This is a crop of a whole-slide image: an H&E-stained breast-cancer sentinel lymph node section at roughly 2.5× magnification (the crop spans about 1.9 mm).
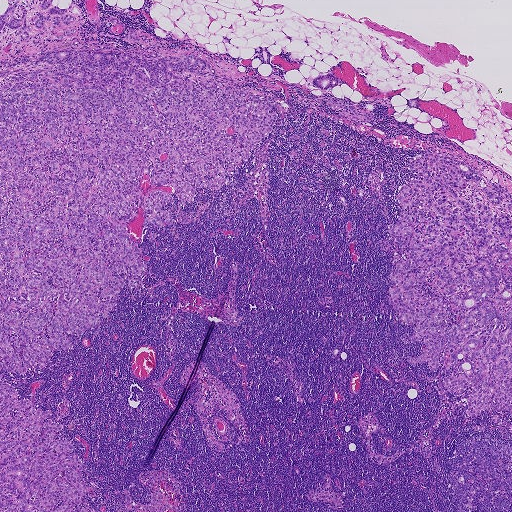
Boundaries of six metastatic tumour regions, simplified and listed clockwise, largest first: region 1: (109, 45), (198, 53), (238, 87), (272, 93), (271, 131), (221, 190), (196, 188), (185, 206), (171, 194), (155, 243), (143, 227), (142, 284), (125, 284), (45, 368), (4, 372), (0, 59); region 2: (447, 153), (511, 194), (511, 416), (504, 409), (495, 422), (492, 408), (464, 418), (468, 396), (442, 383), (452, 370), (407, 362), (424, 347), (423, 338), (410, 338), (417, 325), (404, 325), (387, 300), (389, 279), (408, 254), (394, 247), (397, 187), (413, 178), (408, 163), (422, 155); region 3: (0, 379), (14, 388), (18, 400), (33, 396), (37, 398), (36, 409), (44, 411), (48, 408), (51, 412), (48, 419), (61, 423), (62, 428), (57, 432), (59, 436), (74, 441), (71, 454), (79, 454), (86, 466), (86, 471), (81, 471), (86, 487), (82, 501), (71, 511), (0, 511); region 4: (0, 0), (53, 0), (55, 6), (68, 8), (65, 14), (79, 20), (72, 26), (77, 28), (76, 33), (62, 39), (52, 39), (48, 33), (41, 40), (37, 32), (32, 31), (29, 33), (29, 42), (24, 42), (17, 35), (20, 26), (11, 29), (5, 24), (0, 31); region 5: (332, 97), (334, 102), (345, 103), (347, 106), (352, 104), (357, 106), (357, 111), (367, 110), (372, 112), (374, 117), (372, 121), (357, 122), (338, 114), (342, 109), (334, 110), (326, 106), (327, 98); region 6: (127, 28), (146, 33), (155, 37), (155, 39), (142, 38), (143, 40), (145, 40), (148, 42), (154, 41), (160, 43), (158, 47), (153, 47), (148, 47), (138, 43), (128, 43), (122, 38), (128, 35), (128, 32).
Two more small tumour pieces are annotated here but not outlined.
About 35% of this field is tumour.